Question: 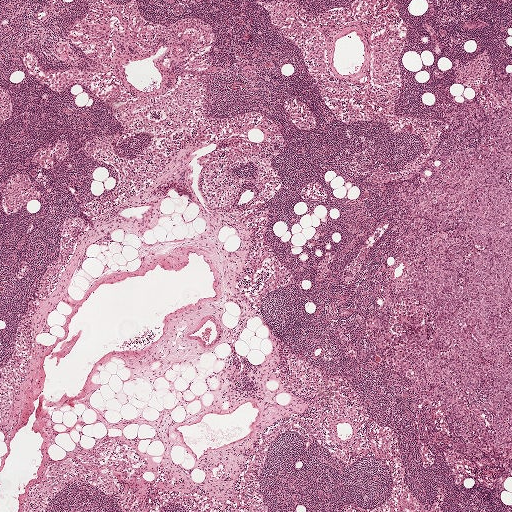
H&E-stained section of a sentinel lymph node (breast cancer), from a whole-slide image, viewed at about 2.5×: the field is about 2.0 mm across.
Estimate the proportion of this field that is metastatic tumour.

Choices:
 (A) about 25% to 45%
 (B) none: no tumour is outlined
 (C) about 5% or less
 (D) about 50% or more
 (E) about 10% to 20%

Answer: (E) about 10% to 20%
About 15% of the field is tumour.
Boundaries of two metastatic tumour regions, simplified and listed clockwise, largest first: region 1: (469, 106), (511, 108), (511, 472), (490, 464), (477, 469), (445, 424), (440, 402), (426, 420), (403, 394), (411, 372), (390, 378), (388, 350), (380, 354), (366, 332), (380, 293), (403, 272), (391, 251), (422, 167), (453, 147); region 2: (511, 72), (511, 98), (499, 91), (492, 85), (493, 82), (498, 79), (501, 79), (502, 82), (504, 83).